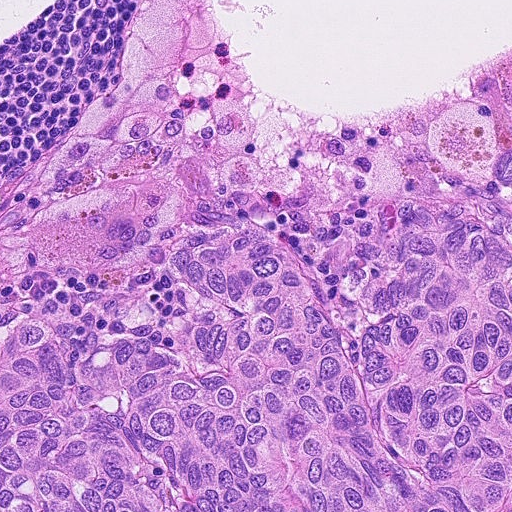
A 0.23-mm field of an H&E-stained sentinel lymph node from a breast-cancer patient (whole-slide image), shown at about 20×.
Question: Outline the metastatic carcinoma in this image, as closed paths of (x, y) pixel coordinates.
Answer: The outlined metastatic tumour's edge, as a closed clockwise path of 15 points: (511, 146), (511, 511), (0, 511), (0, 324), (70, 311), (146, 340), (186, 330), (198, 291), (162, 271), (166, 233), (190, 210), (267, 198), (308, 215), (375, 193), (440, 196).
The annotated tumour makes up about 55% of the crop.